A 2.0-mm field of an H&E-stained sentinel lymph node from a breast-cancer patient (whole-slide image), shown at about 2.5×.
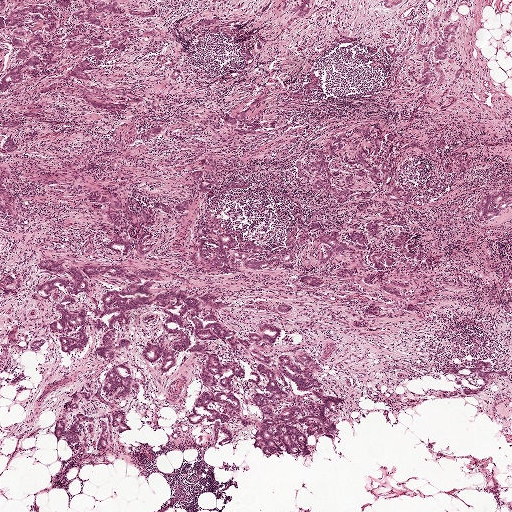
The eight largest tumour regions' boundaries, simplified and listed clockwise, largest first: region 1: (0, 0), (170, 0), (144, 42), (95, 73), (94, 80), (136, 94), (146, 106), (137, 113), (108, 116), (74, 98), (60, 98), (18, 162), (21, 224), (8, 228), (0, 223); region 2: (299, 351), (321, 365), (315, 378), (328, 395), (346, 400), (336, 408), (339, 417), (329, 416), (337, 435), (314, 437), (306, 424), (291, 424), (305, 434), (309, 456), (284, 452), (268, 457), (252, 447), (261, 418), (253, 398), (266, 392), (248, 379), (261, 364), (251, 358), (256, 353), (273, 358), (272, 367), (264, 366), (289, 394), (275, 414), (299, 407), (310, 417), (308, 403), (322, 404), (313, 393), (299, 392), (279, 368), (278, 358), (286, 355), (304, 371); region 3: (164, 289), (200, 295), (217, 292), (228, 305), (224, 310), (213, 313), (214, 315), (238, 338), (258, 322), (277, 323), (281, 326), (281, 333), (273, 346), (261, 342), (252, 343), (250, 348), (238, 346), (236, 355), (224, 348), (216, 339), (195, 339), (187, 330), (190, 346), (186, 351), (179, 352), (176, 368), (166, 372), (157, 371), (144, 360), (142, 348), (148, 341), (169, 350), (178, 340), (164, 330), (166, 315), (153, 305), (155, 296); region 4: (51, 258), (62, 266), (81, 271), (82, 265), (87, 264), (112, 262), (131, 271), (152, 270), (157, 274), (158, 285), (150, 291), (148, 305), (126, 314), (122, 328), (112, 326), (114, 338), (126, 338), (129, 344), (108, 361), (92, 351), (99, 337), (93, 327), (100, 314), (98, 298), (101, 293), (130, 284), (84, 275), (86, 292), (75, 295), (55, 282), (50, 295), (40, 294), (36, 286), (42, 282), (73, 279), (66, 274), (42, 271), (35, 266), (37, 260); region 5: (296, 209), (306, 223), (315, 210), (322, 228), (311, 233), (286, 267), (259, 274), (234, 265), (225, 277), (212, 279), (200, 275), (190, 264), (196, 220), (204, 214), (212, 214), (223, 229), (269, 251), (285, 244), (292, 211); region 6: (196, 343), (209, 346), (225, 362), (242, 364), (247, 375), (242, 380), (236, 379), (232, 390), (250, 426), (241, 427), (231, 418), (224, 424), (234, 438), (221, 447), (213, 443), (213, 423), (203, 419), (194, 427), (184, 419), (196, 396), (206, 391), (200, 383), (205, 358), (188, 350); region 7: (96, 187), (117, 200), (131, 196), (148, 200), (160, 200), (172, 203), (184, 199), (186, 201), (186, 210), (179, 212), (172, 211), (166, 213), (151, 206), (153, 222), (147, 228), (151, 235), (140, 241), (144, 244), (151, 242), (148, 252), (144, 255), (134, 253), (136, 238), (139, 226), (132, 224), (127, 225), (126, 228), (131, 246), (127, 253), (121, 255), (104, 247), (115, 233), (114, 225), (98, 206), (83, 198), (84, 192); region 8: (359, 129), (371, 131), (371, 140), (359, 136), (346, 141), (345, 154), (339, 154), (337, 160), (332, 160), (332, 170), (342, 175), (330, 183), (337, 189), (356, 194), (345, 209), (333, 204), (330, 197), (313, 191), (306, 172), (313, 159), (312, 151), (329, 144), (342, 133).
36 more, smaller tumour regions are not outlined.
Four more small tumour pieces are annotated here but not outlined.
About 25% of this field is tumour.